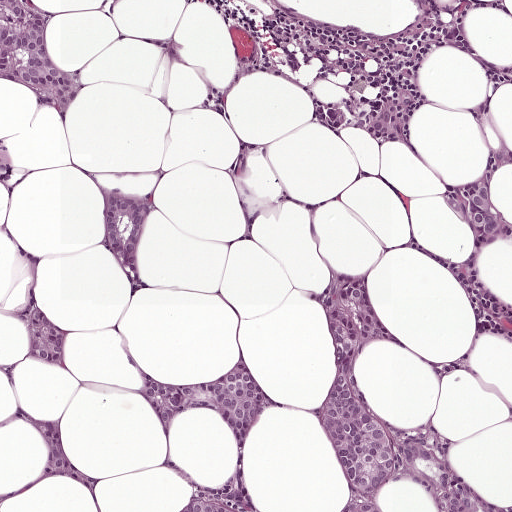
Lymph node section stained with H&E, from a whole-slide image of a breast-cancer sentinel node. Magnification about 10×, about 0.5 mm across the frame.
Outlines of the eight largest metastatic tumour regions, each a closed clockwise path in crop pixels (x, y), largest first: region 1: (364, 274), (390, 338), (359, 343), (348, 382), (354, 401), (383, 427), (396, 463), (375, 496), (378, 511), (349, 511), (354, 505), (355, 491), (342, 452), (322, 416), (308, 406), (313, 406), (336, 372), (337, 352), (320, 289); region 2: (0, 0), (36, 0), (50, 14), (47, 34), (58, 73), (81, 90), (67, 112), (44, 97), (42, 84), (0, 80); region 3: (237, 366), (254, 388), (274, 405), (270, 406), (239, 432), (232, 421), (212, 403), (199, 402), (160, 418), (146, 394), (153, 382), (180, 386), (208, 384), (212, 378); region 4: (101, 189), (150, 192), (142, 275), (132, 286), (106, 240); region 5: (35, 305), (64, 332), (60, 364), (30, 355), (33, 338), (15, 310); region 6: (19, 418), (56, 422), (65, 449), (96, 488), (84, 483), (55, 477), (44, 469), (50, 452), (46, 433); region 7: (470, 181), (488, 181), (488, 198), (498, 213), (499, 230), (484, 235), (470, 226), (480, 212), (473, 200), (461, 190); region 8: (189, 497), (244, 511), (170, 511), (176, 503).
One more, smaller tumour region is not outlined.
About 10% of this field is tumour.